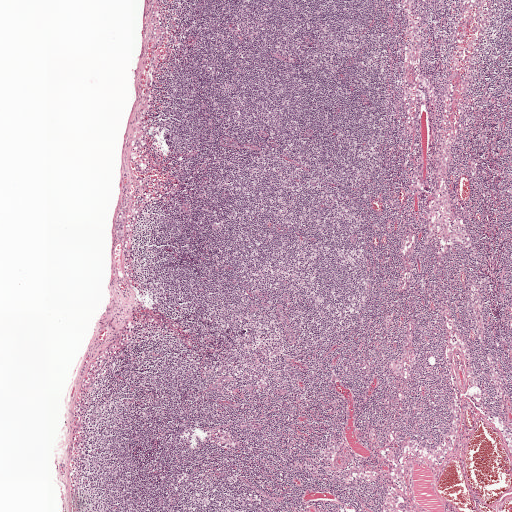
This is a crop of a whole-slide image: an H&E-stained breast-cancer sentinel lymph node section at roughly 2.5× magnification (the crop spans about 2.0 mm).
Metastatic tumour outline, simplified to 9 points and listed clockwise in crop pixels (x, y): (123, 210), (125, 213), (126, 226), (124, 238), (120, 241), (117, 239), (115, 233), (116, 220), (118, 214).
The annotated tumour makes up under 5% of the crop.